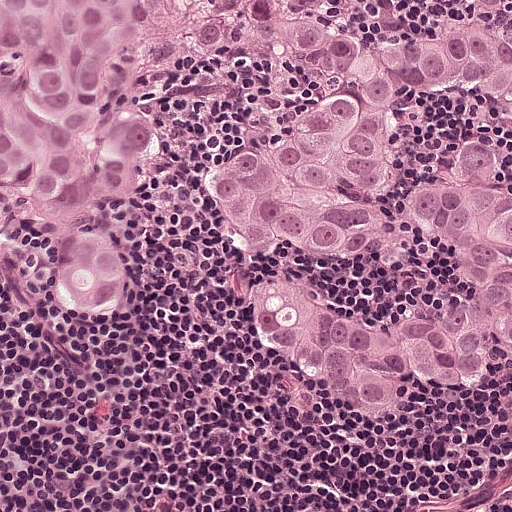
H&E-stained section of a sentinel lymph node (breast cancer), from a whole-slide image, viewed at about 20×: the field is about 0.25 mm across.
Question: Does this lymph node field contain metastatic tumour?
Answer: Yes.
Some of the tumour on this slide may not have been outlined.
Metastatic tumour outline, simplified to 24 points and listed clockwise in crop pixels (x, y): (0, 0), (511, 0), (511, 112), (408, 126), (419, 174), (489, 129), (505, 150), (496, 387), (367, 418), (261, 337), (278, 284), (416, 325), (468, 298), (439, 240), (311, 253), (225, 214), (225, 154), (312, 98), (267, 53), (170, 90), (167, 181), (123, 223), (144, 317), (3, 266).
About 50% of the image area is annotated as tumour.

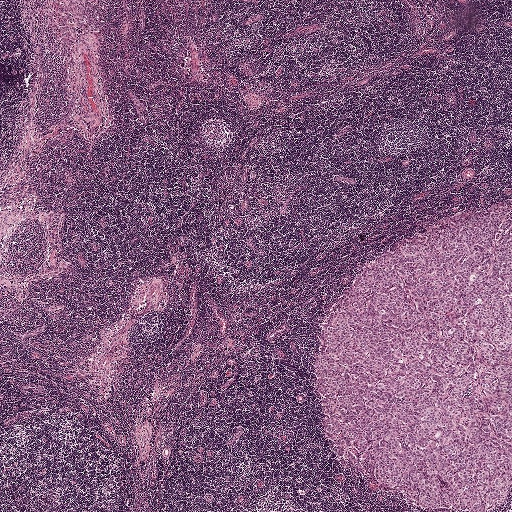
A 2.0-mm field of an H&E-stained sentinel lymph node from a breast-cancer patient (whole-slide image), shown at about 2.5×.
Question: Does this lymph node field contain metastatic tumour?
Answer: Yes.
Tumour region outline (a closed clockwise path, crop pixels): (511, 199), (511, 497), (498, 511), (418, 508), (342, 463), (325, 438), (315, 332), (358, 269), (435, 219).
About 20% of the image area is annotated as tumour.

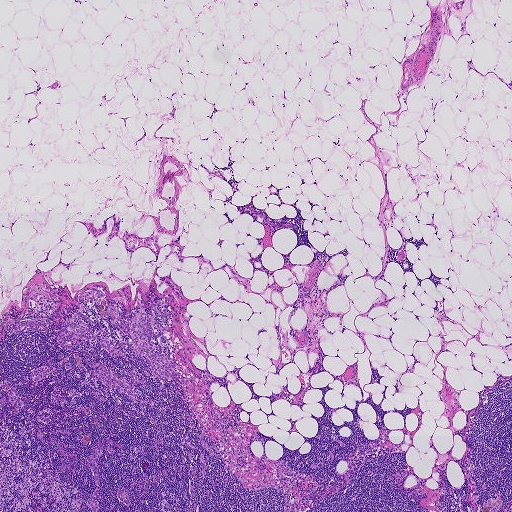
A 1.9-mm field of an H&E-stained sentinel lymph node from a breast-cancer patient (whole-slide image), shown at about 2.5×.
Question: Does this lymph node field contain metastatic tumour?
Answer: Yes.
The eight largest tumour regions' boundaries, simplified and listed clockwise, largest first: region 1: (141, 310), (151, 311), (156, 322), (162, 327), (166, 328), (165, 332), (158, 329), (153, 329), (151, 342), (161, 345), (161, 353), (174, 363), (176, 376), (169, 381), (161, 380), (153, 376), (150, 362), (132, 354), (129, 338), (113, 326), (113, 320), (118, 318), (126, 320), (133, 319); region 2: (104, 362), (107, 367), (114, 369), (114, 374), (118, 379), (125, 378), (130, 383), (133, 382), (131, 376), (123, 372), (134, 373), (138, 382), (132, 386), (138, 387), (136, 390), (141, 392), (133, 396), (137, 402), (132, 404), (130, 398), (124, 394), (115, 389), (109, 391), (99, 379), (96, 380), (95, 376), (92, 377), (91, 373), (94, 363), (96, 365); region 3: (76, 314), (77, 326), (86, 326), (92, 331), (94, 337), (90, 339), (78, 338), (70, 348), (63, 346), (54, 339), (57, 331); region 4: (101, 443), (102, 455), (99, 457), (96, 466), (99, 476), (97, 485), (99, 494), (97, 500), (99, 506), (99, 509), (94, 511), (91, 510), (86, 502), (96, 488), (93, 473), (88, 464), (87, 458), (92, 454), (96, 445); region 5: (33, 320), (39, 322), (43, 320), (45, 322), (46, 328), (46, 330), (40, 331), (33, 330), (29, 327), (19, 333), (15, 333), (14, 328), (17, 324), (23, 322); region 6: (106, 332), (108, 335), (109, 339), (111, 340), (110, 343), (111, 346), (114, 346), (117, 347), (119, 349), (124, 353), (126, 355), (126, 357), (125, 357), (122, 357), (119, 356), (114, 356), (111, 355), (107, 352), (98, 343), (98, 342), (105, 338), (106, 335), (105, 333); region 7: (40, 366), (49, 366), (51, 366), (55, 368), (50, 373), (46, 375), (38, 380), (36, 380), (32, 378), (30, 376), (32, 372); region 8: (4, 381), (17, 391), (18, 396), (14, 404), (12, 404), (8, 398), (8, 391), (3, 390), (0, 382).
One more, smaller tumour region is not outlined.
Under 5% of this field is tumour.

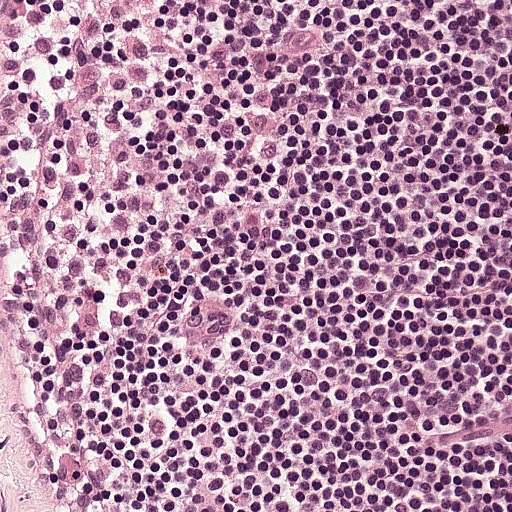
A 0.25-mm field of an H&E-stained sentinel lymph node from a breast-cancer patient (whole-slide image), shown at about 20×.
Question: Does this lymph node field contain metastatic tumour?
Answer: No, this field holds no outlined metastasis.